Image:
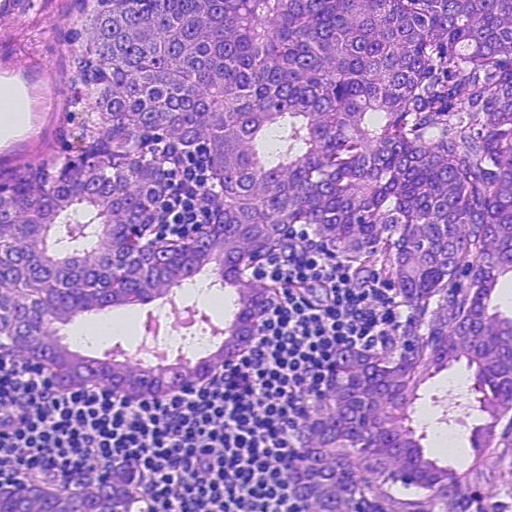
This is a crop of a whole-slide image: an H&E-stained breast-cancer sentinel lymph node section at roughly 20× magnification (the crop spans about 0.23 mm).
Question:
Is there metastatic carcinoma in this field?
Answer:
Yes.
Outlines of two tumour regions, largest first (closed clockwise paths, crop pixels): region 1: (511, 0), (511, 401), (460, 358), (410, 418), (440, 466), (511, 486), (511, 511), (289, 503), (292, 429), (336, 351), (399, 351), (392, 236), (356, 290), (356, 262), (299, 220), (242, 266), (279, 302), (262, 333), (190, 388), (64, 389), (0, 350), (0, 177), (69, 146), (90, 10); region 2: (126, 456), (136, 456), (142, 474), (137, 487), (149, 499), (146, 511), (0, 511), (0, 494), (18, 488), (92, 488), (108, 483).
About 70% of the image area is annotated as tumour.